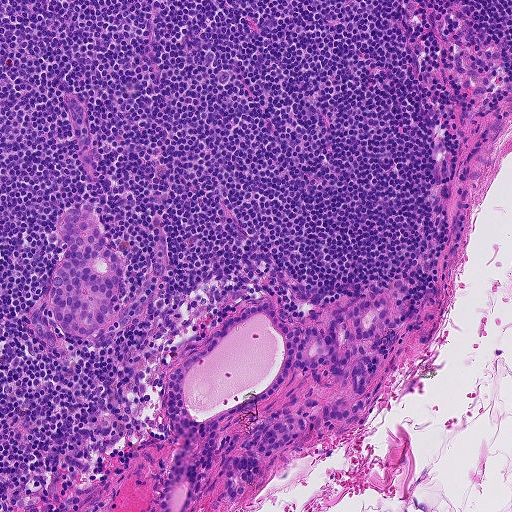
A 0.46-mm field of an H&E-stained sentinel lymph node from a breast-cancer patient (whole-slide image), shown at about 10×.
Outlines of four tumour regions, largest first (closed clockwise paths, crop pixels): region 1: (387, 298), (384, 323), (357, 343), (372, 357), (368, 390), (345, 392), (328, 365), (292, 371), (272, 397), (217, 428), (215, 452), (198, 470), (186, 511), (160, 511), (181, 438), (166, 420), (169, 375), (223, 320), (258, 302), (274, 302), (291, 330), (326, 332), (354, 304); region 2: (70, 210), (97, 215), (105, 242), (110, 249), (125, 258), (116, 319), (97, 336), (88, 338), (72, 336), (58, 325), (50, 310), (52, 276), (66, 245), (55, 228), (56, 219); region 3: (286, 409), (305, 421), (303, 439), (273, 457), (265, 458), (256, 456), (260, 463), (261, 472), (257, 480), (249, 484), (241, 499), (232, 501), (226, 496), (222, 480), (216, 478), (220, 464), (226, 458), (243, 453), (241, 447), (248, 432), (277, 410); region 4: (362, 399), (364, 404), (363, 410), (340, 422), (322, 420), (324, 404), (330, 406), (332, 410), (341, 411).
Tumour covers about 10% of the frame.